Question: 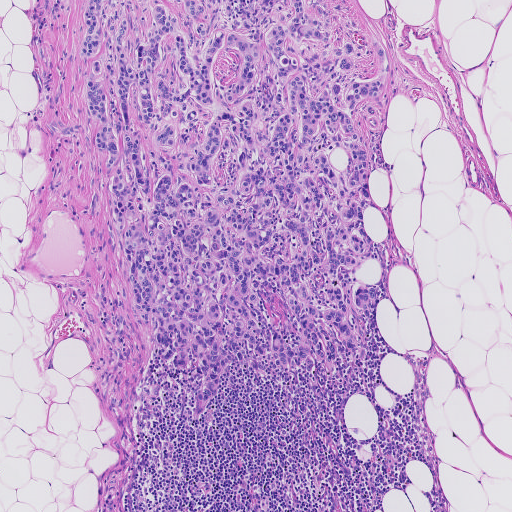
Which magnification is this H&E lymph node field most likely shown at?

Choices:
 (A) about 10×
 (B) about 5×
 (C) about 20×
 (D) about 40×
 (E) about 2.5×

Answer: (B) about 5×
H&E-stained section of a sentinel lymph node (breast cancer), from a whole-slide image, viewed at about 5×: the field is about 0.93 mm across.
Tumour region outline (a closed clockwise path, crop pixels): (85, 0), (330, 0), (364, 74), (376, 43), (387, 58), (355, 125), (379, 207), (355, 270), (380, 294), (371, 314), (354, 308), (358, 340), (336, 334), (335, 365), (234, 362), (195, 418), (195, 365), (132, 298), (114, 169), (95, 144).
The annotated tumour makes up about 35% of the crop.